This is a crop of a whole-slide image: an H&E-stained breast-cancer sentinel lymph node section at roughly 20× magnification (the crop spans about 0.23 mm).
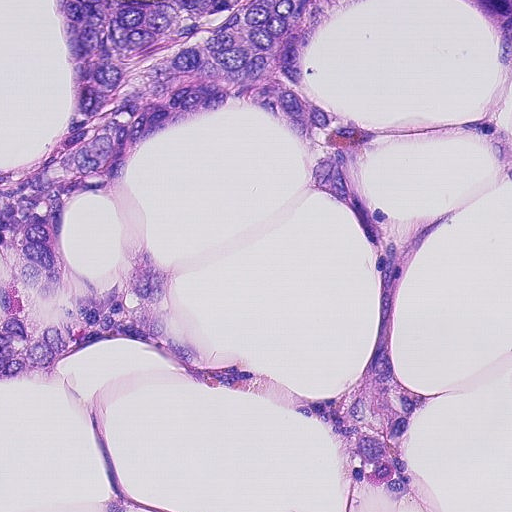
Two metastatic tumour regions, each outlined as a closed clockwise path in crop pixels (x, y), largest first: region 1: (0, 0), (347, 0), (301, 41), (302, 74), (370, 141), (344, 150), (354, 203), (308, 190), (308, 158), (261, 111), (226, 102), (160, 124), (106, 192), (71, 198), (62, 260), (90, 280), (140, 244), (168, 273), (168, 330), (198, 344), (193, 370), (149, 340), (115, 341), (0, 377); region 2: (466, 0), (511, 0), (511, 67), (508, 68), (496, 37), (481, 6).
The annotated tumour makes up about 30% of the crop.